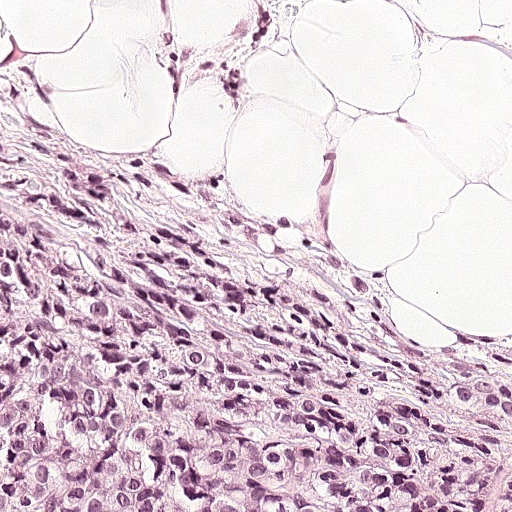
A 0.25-mm field of an H&E-stained sentinel lymph node from a breast-cancer patient (whole-slide image), shown at about 20×.
Question: Does this lymph node field contain metastatic tumour?
Answer: Yes.
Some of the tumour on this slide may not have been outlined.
The outlined metastatic tumour's edge, as a closed clockwise path of 12 points: (0, 89), (32, 92), (122, 164), (158, 160), (189, 176), (238, 178), (286, 253), (358, 289), (406, 339), (511, 352), (511, 511), (0, 511).
The annotated tumour makes up about 55% of the crop.